Lymph node section stained with H&E, from a whole-slide image of a breast-cancer sentinel node. Magnification about 2.5×, about 2.0 mm across the frame.
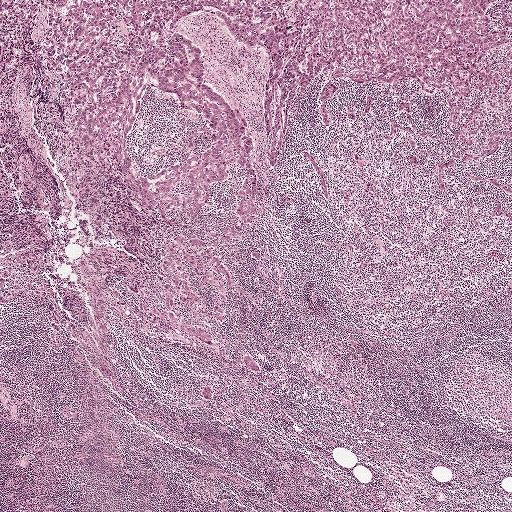
Metastatic tumour is annotated in this field.
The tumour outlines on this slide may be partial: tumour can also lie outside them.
Metastatic tumour outline, simplified to 24 points and listed clockwise in crop pixels (x, y): (500, 0), (494, 12), (506, 38), (477, 64), (465, 95), (406, 77), (387, 85), (324, 74), (291, 92), (271, 166), (260, 121), (264, 54), (229, 36), (214, 11), (192, 16), (177, 28), (202, 50), (203, 81), (243, 117), (254, 145), (247, 174), (207, 122), (140, 66), (132, 1).
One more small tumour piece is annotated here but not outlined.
About 10% of the image area is annotated as tumour.